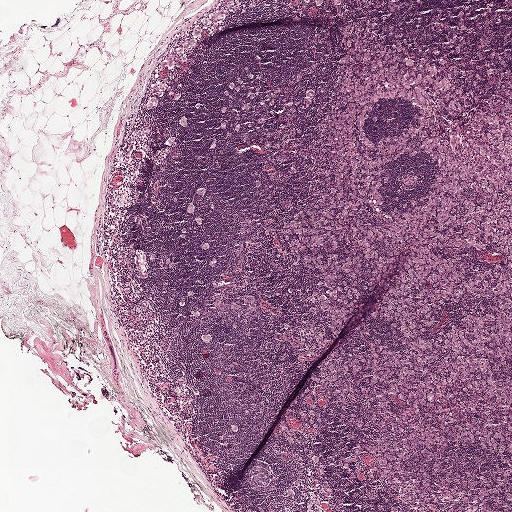
A 2.0-mm field of an H&E-stained sentinel lymph node from a breast-cancer patient (whole-slide image), shown at about 2.5×.
Metastatic tumour is annotated in this field.
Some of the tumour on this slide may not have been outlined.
Metastatic tumour outline, simplified to 24 points and listed clockwise in crop pixels (x, y): (370, 20), (439, 57), (511, 70), (511, 511), (460, 511), (478, 459), (468, 448), (366, 493), (345, 480), (340, 459), (365, 403), (343, 364), (373, 339), (391, 348), (395, 336), (383, 324), (346, 336), (320, 327), (303, 301), (320, 282), (289, 258), (279, 232), (311, 174), (336, 21).
The outline encloses three non-tumour holes totalling about 5% of the region's area.
The annotated tumour makes up about 30% of the crop.